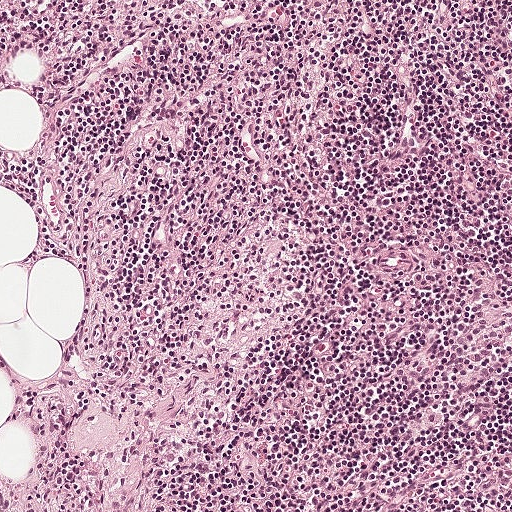
This is a crop of a whole-slide image: an H&E-stained breast-cancer sentinel lymph node section at roughly 10× magnification (the crop spans about 0.5 mm).